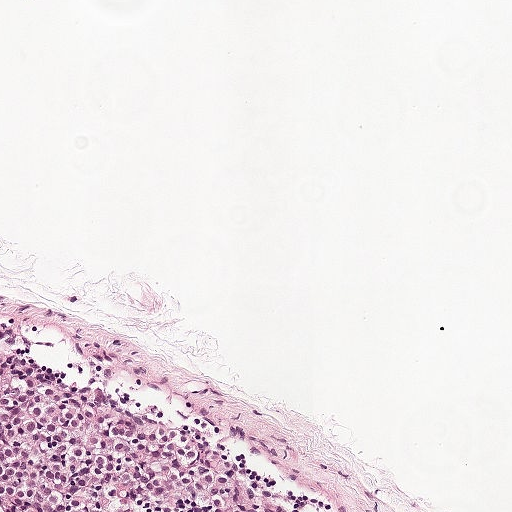
A 0.5-mm field of an H&E-stained sentinel lymph node from a breast-cancer patient (whole-slide image), shown at about 10×.
Question: Where is the metastatic tumour in this field?
Answer: The outlined metastatic tumour's edge, as a closed clockwise path of 5 points: (0, 332), (106, 359), (207, 401), (309, 509), (0, 511).
About 15% of the image area is annotated as tumour.